This is a crop of a whole-slide image: an H&E-stained breast-cancer sentinel lymph node section at roughly 5× magnification (the crop spans about 1 mm).
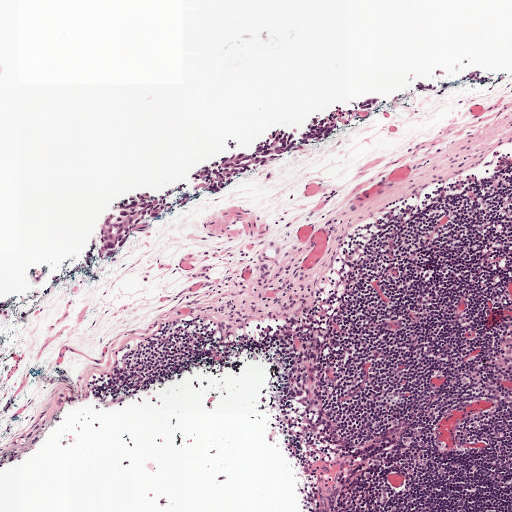
Outlines of four tumour regions, largest first (closed clockwise paths, crop pixels): region 1: (323, 113), (339, 116), (333, 135), (247, 174), (223, 191), (209, 192), (141, 232), (121, 253), (69, 273), (98, 222), (122, 196), (273, 129); region 2: (476, 69), (487, 74), (490, 80), (482, 82), (474, 82), (460, 80), (461, 76), (473, 70); region 3: (364, 98), (383, 100), (374, 107), (363, 109), (355, 104); region 4: (417, 81), (427, 82), (439, 88), (433, 91), (426, 91), (414, 88).
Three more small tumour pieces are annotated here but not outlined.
Tumour covers about 5% of the frame.